Lymph node section stained with H&E, from a whole-slide image of a breast-cancer sentinel node. Magnification about 2.5×, about 2.0 mm across the frame.
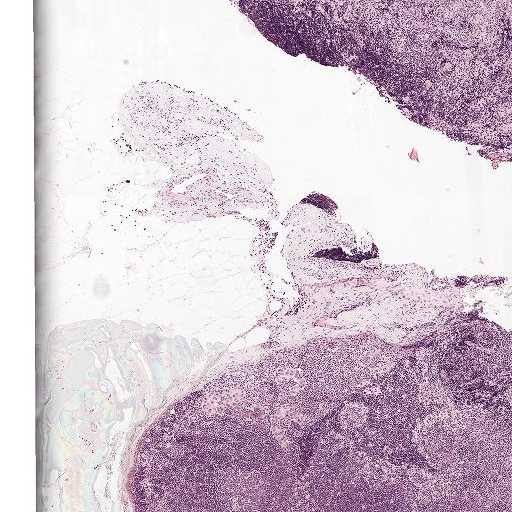
Question: Outline the metastatic carcinoma in this image, as closed paths of (x, y) pixel coordinates.
Answer: Boundaries of seven metastatic tumour regions, simplified and listed clockwise, largest first: region 1: (238, 385), (243, 389), (244, 394), (241, 402), (232, 408), (224, 411), (222, 415), (208, 415), (202, 412), (202, 401), (205, 395), (219, 386), (225, 388); region 2: (276, 368), (295, 368), (300, 370), (306, 380), (305, 387), (293, 394), (290, 394), (288, 391), (296, 383), (295, 380), (289, 378), (282, 385), (277, 385), (273, 379); region 3: (296, 404), (297, 411), (302, 413), (303, 416), (303, 421), (297, 423), (286, 418), (281, 420), (275, 419), (274, 415), (276, 411), (283, 405); region 4: (269, 424), (282, 427), (285, 429), (285, 446), (284, 449), (280, 448), (271, 430), (267, 427); region 5: (370, 352), (378, 352), (379, 353), (379, 356), (376, 359), (371, 362), (366, 362), (361, 362), (360, 360), (361, 357); region 6: (377, 383), (378, 386), (379, 391), (378, 392), (374, 393), (369, 393), (365, 392), (364, 389), (366, 387), (371, 387), (374, 386), (375, 384); region 7: (367, 339), (374, 339), (382, 342), (384, 345), (384, 347), (382, 347), (378, 347), (375, 345), (372, 344), (367, 340).
The annotated tumour makes up under 5% of the crop.